Question: 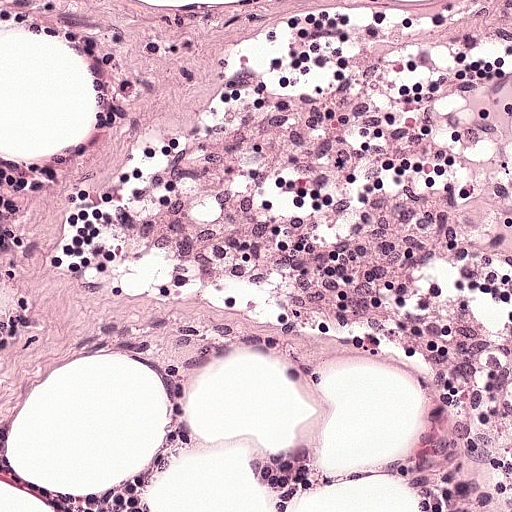
At roughly what magnification is this field shown?

Choices:
 (A) about 40×
 (B) about 2.5×
 (C) about 5×
 (D) about 10×
 (E) about 20×

Answer: (E) about 20×
Lymph node section stained with H&E, from a whole-slide image of a breast-cancer sentinel node. Magnification about 20×, about 0.25 mm across the frame.